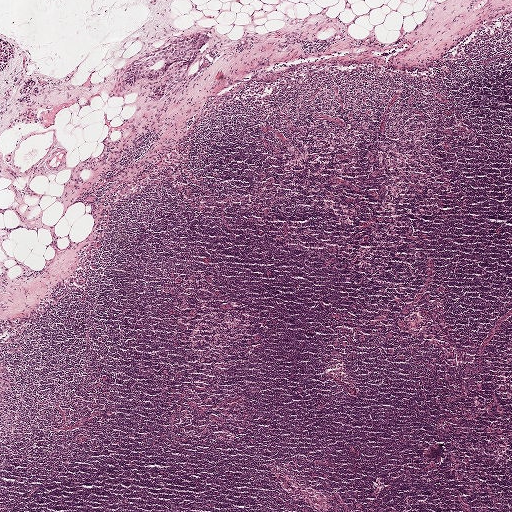
A 2.0-mm field of an H&E-stained sentinel lymph node from a breast-cancer patient (whole-slide image), shown at about 2.5×.
Outlines of two tumour regions, largest first (closed clockwise paths, crop pixels): region 1: (203, 33), (211, 34), (212, 38), (197, 51), (187, 75), (164, 97), (150, 100), (148, 95), (182, 66), (181, 61), (171, 63), (160, 78), (152, 83), (139, 83), (131, 88), (122, 84), (123, 73), (133, 62), (148, 57), (186, 37); region 2: (0, 36), (8, 40), (13, 53), (13, 58), (8, 66), (0, 73).
The annotated tumour makes up under 5% of the crop.